This is a crop of a whole-slide image: an H&E-stained breast-cancer sentinel lymph node section at roughly 2.5× magnification (the crop spans about 1.9 mm).
Image:
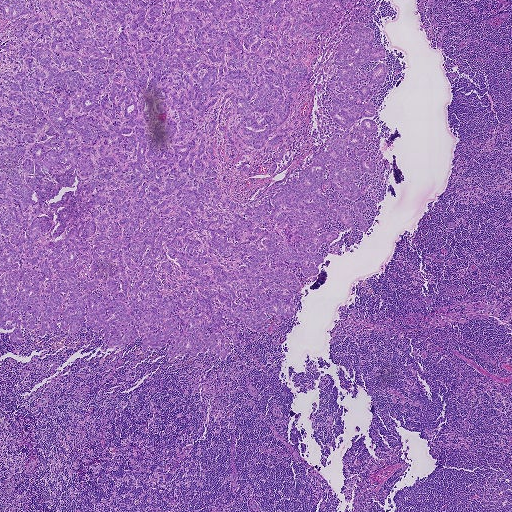
Question:
Trace the edge of each tumour region in this crop, as (x, y) pixel points.
Answer:
Tumour region outline (a closed clockwise path, crop pixels): (0, 0), (378, 3), (356, 21), (374, 18), (389, 66), (370, 100), (382, 180), (364, 232), (330, 218), (318, 232), (348, 252), (289, 270), (288, 320), (243, 328), (222, 363), (176, 366), (164, 346), (130, 368), (143, 335), (101, 384), (112, 348), (57, 327), (18, 352), (0, 328).
The annotated tumour makes up about 45% of the crop.